Question: 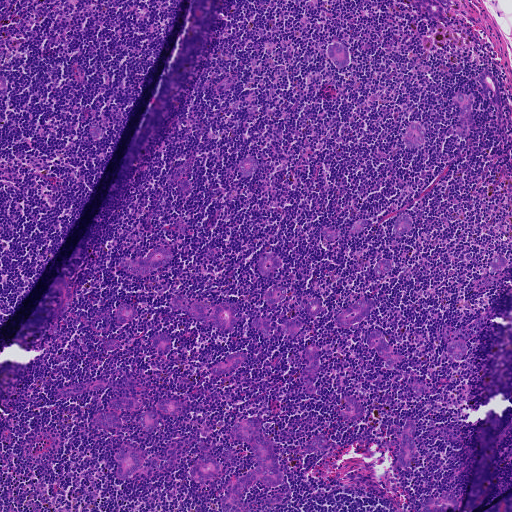
A 0.93-mm field of an H&E-stained sentinel lymph node from a breast-cancer patient (whole-slide image), shown at about 5×.
What fraction of the image area is metastatic tumour?

Choices:
 (A) about 25% to 45%
 (B) about 10% to 20%
 (C) about 5% or less
 (D) about 50% or more
 (E) none: no tumour is outlined

Answer: (B) about 10% to 20%
Outlines of the eight largest metastatic tumour regions, each a closed clockwise path in crop pixels (x, y), largest first: region 1: (250, 418), (271, 425), (264, 433), (278, 456), (283, 477), (282, 482), (273, 486), (262, 484), (257, 480), (246, 490), (242, 511), (223, 511), (222, 510), (222, 499), (230, 486), (256, 468), (256, 458), (252, 447), (248, 443), (232, 438), (230, 433), (235, 424); region 2: (186, 294), (190, 304), (201, 301), (213, 306), (228, 302), (237, 305), (238, 310), (233, 330), (222, 330), (208, 323), (203, 324), (198, 322), (187, 312), (176, 308), (172, 305), (172, 300), (175, 296); region 3: (159, 246), (169, 250), (172, 254), (172, 259), (168, 263), (141, 278), (136, 277), (123, 268), (121, 264), (122, 259), (143, 259), (154, 248); region 4: (124, 396), (141, 400), (142, 405), (140, 410), (135, 412), (124, 410), (119, 412), (122, 422), (121, 428), (110, 428), (95, 426), (92, 422), (93, 417), (97, 414), (112, 411), (108, 406), (109, 401); region 5: (412, 418), (416, 423), (414, 438), (417, 452), (417, 457), (412, 467), (403, 469), (399, 467), (396, 447), (390, 446), (391, 440), (393, 439), (397, 442), (398, 450), (405, 434), (404, 424), (407, 419); region 6: (202, 442), (206, 445), (207, 451), (210, 455), (218, 461), (221, 471), (215, 480), (205, 482), (200, 482), (190, 478), (190, 470), (201, 452), (199, 447); region 7: (126, 445), (140, 450), (143, 460), (136, 474), (124, 479), (119, 479), (116, 475), (117, 465), (114, 460), (121, 446); region 8: (367, 296), (371, 299), (374, 303), (373, 308), (356, 325), (346, 328), (336, 327), (334, 322), (335, 317), (362, 297).
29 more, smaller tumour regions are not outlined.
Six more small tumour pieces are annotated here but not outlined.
About 10% of the field is tumour.